Image:
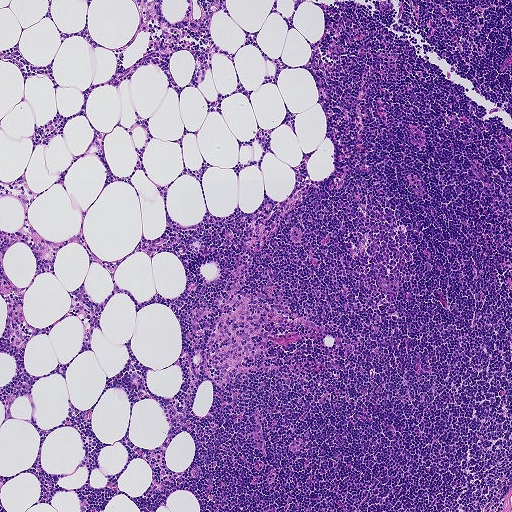
This is a crop of a whole-slide image: an H&E-stained breast-cancer sentinel lymph node section at roughly 5× magnification (the crop spans about 0.93 mm).
Question:
Is there metastatic carcinoma in this field?
Answer:
No: no metastatic tumour is outlined anywhere in this field.